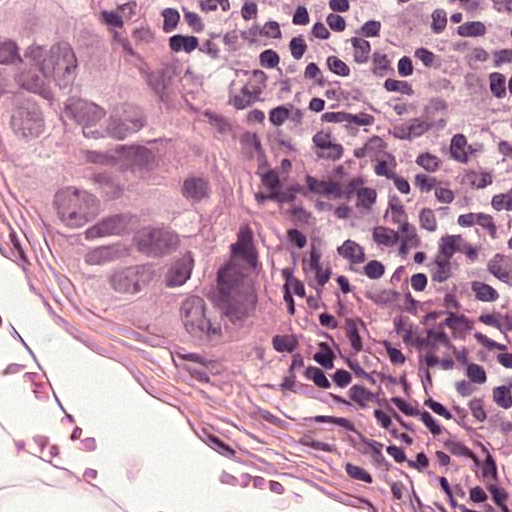
Lymph node section stained with H&E, from a whole-slide image of a breast-cancer sentinel node. Magnification about 40×, about 0.12 mm across the frame.
Metastatic tumour is annotated in this field.
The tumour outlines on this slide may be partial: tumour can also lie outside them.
Metastatic tumour outline, simplified to 12 points and listed clockwise in crop pixels (x, y): (0, 0), (131, 0), (197, 75), (266, 185), (277, 285), (253, 347), (231, 362), (200, 362), (153, 347), (78, 297), (22, 256), (0, 172).
About 30% of the image area is annotated as tumour.